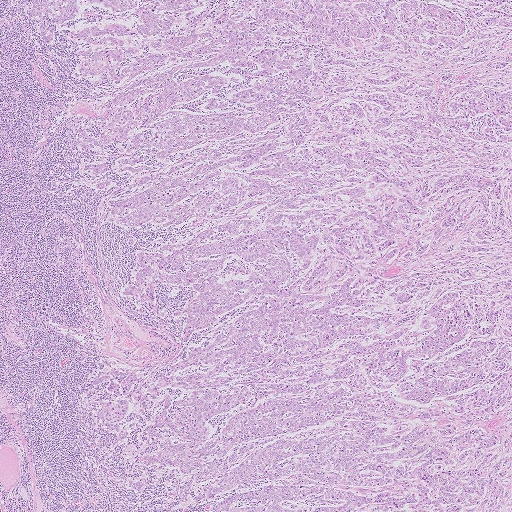
H&E-stained section of a sentinel lymph node (breast cancer), from a whole-slide image, viewed at about 2.5×: the field is about 2.0 mm across.
One metastatic tumour region; its boundary, reduced to 22 corners and listed clockwise: (511, 0), (511, 511), (180, 511), (164, 470), (130, 489), (152, 470), (94, 422), (108, 393), (87, 383), (181, 345), (117, 294), (124, 242), (207, 226), (104, 208), (82, 168), (101, 157), (71, 131), (126, 88), (75, 74), (66, 29), (43, 44), (24, 11).
Tumour covers about 80% of the frame.